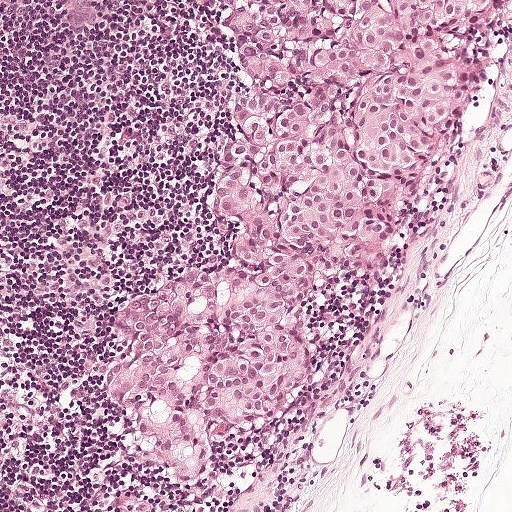
Lymph node section stained with H&E, from a whole-slide image of a breast-cancer sentinel node. Magnification about 10×, about 0.5 mm across the frame.
The outlined metastatic tumour's edge, as a closed clockwise path of 21 points: (495, 0), (435, 32), (459, 66), (458, 103), (387, 227), (390, 277), (308, 298), (310, 392), (264, 427), (209, 428), (206, 474), (180, 484), (130, 460), (102, 378), (127, 355), (116, 320), (134, 295), (240, 248), (214, 182), (250, 80), (214, 2).
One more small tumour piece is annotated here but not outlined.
The annotated tumour makes up about 35% of the crop.